Question: 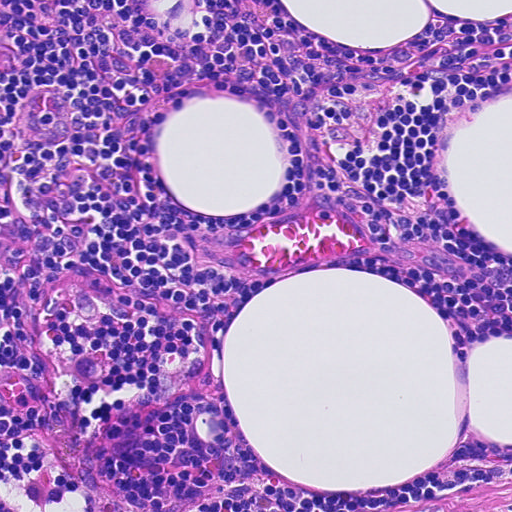
About what magnification does this crop show?

Choices:
 (A) about 40×
 (B) about 2.5×
 (C) about 10×
 (D) about 5×
 (E) about 20×

Answer: (E) about 20×
This is a crop of a whole-slide image: an H&E-stained breast-cancer sentinel lymph node section at roughly 20× magnification (the crop spans about 0.23 mm).